This is a crop of a whole-slide image: an H&E-stained breast-cancer sentinel lymph node section at roughly 10× magnification (the crop spans about 0.5 mm).
Image:
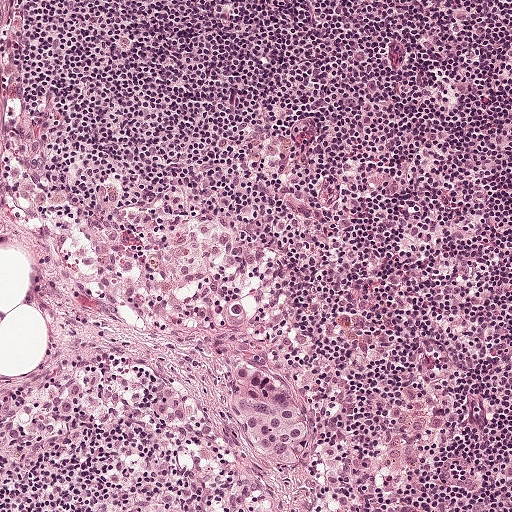
Question:
Is there metastatic carcinoma in this field?
Answer:
Yes.
Tumour region outline (a closed clockwise path, crop pixels): (230, 358), (252, 363), (277, 377), (302, 398), (309, 416), (310, 436), (298, 471), (288, 474), (274, 473), (246, 456), (242, 442), (214, 397), (222, 368).
About 5% of the image area is annotated as tumour.